Question: 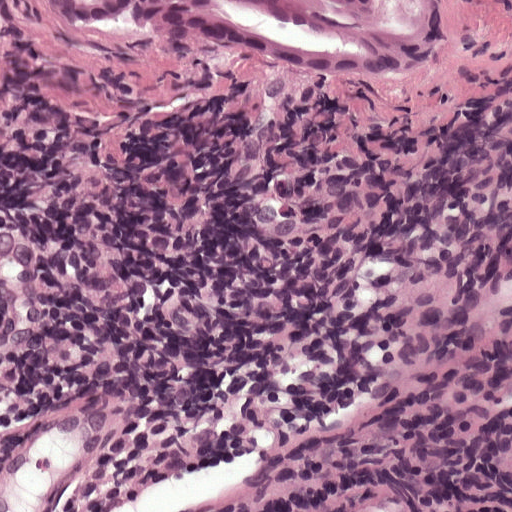
Lymph node section stained with H&E, from a whole-slide image of a breast-cancer sentinel node. Magnification about 20×, about 0.25 mm across the frame.
Roughly what share of this field is metastatic tumour?

Choices:
 (A) none: no tumour is outlined
 (B) about 10% to 20%
 (C) about 5% or less
 (D) about 25% to 45%
 (E) about 50% or more

Answer: (B) about 10% to 20%
About 20% of the field is tumour.
One metastatic tumour region; its boundary, reduced to 7 corners and listed clockwise: (7, 0), (483, 0), (511, 38), (511, 67), (448, 150), (330, 140), (89, 94).